This is a crop of a whole-slide image: an H&E-stained breast-cancer sentinel lymph node section at roughly 20× magnification (the crop spans about 0.25 mm).
Question: 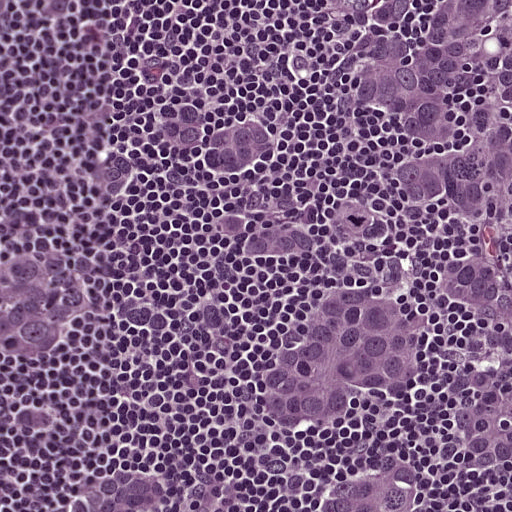
What fraction of the image area is metastatic tumour?

Choices:
 (A) about 5% or less
 (B) about 50% or more
 (C) about 10% to 20%
 (D) none: no tumour is outlined
 (E) about 25% to 45%

Answer: (B) about 50% or more
About 65% of the field is tumour.
Boundaries of two metastatic tumour regions, simplified and listed clockwise, largest first: region 1: (287, 0), (511, 0), (511, 511), (312, 511), (330, 470), (278, 432), (245, 438), (208, 511), (26, 511), (249, 425), (304, 306), (284, 278), (216, 262), (186, 202), (152, 196), (97, 236), (96, 338), (71, 362), (0, 361), (0, 111), (50, 174), (152, 92), (290, 84), (313, 60); region 2: (0, 0), (83, 0), (78, 10), (50, 28), (19, 42), (0, 43).